Question: 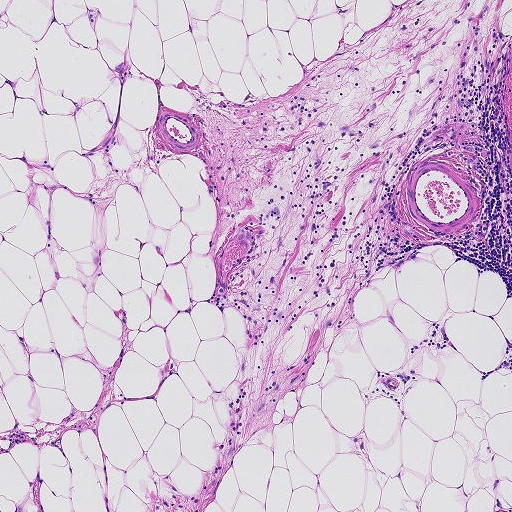
Which magnification is this H&E lymph node field most likely shown at?

Choices:
 (A) about 2.5×
 (B) about 5×
 (C) about 20×
 (D) about 10×
 (E) about 40×

Answer: (B) about 5×
This is a crop of a whole-slide image: an H&E-stained breast-cancer sentinel lymph node section at roughly 5× magnification (the crop spans about 0.93 mm).